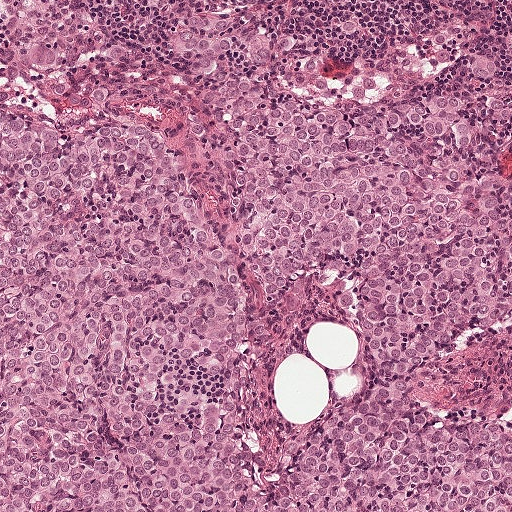
Lymph node section stained with H&E, from a whole-slide image of a breast-cancer sentinel node. Magnification about 10×, about 0.5 mm across the frame.
Metastatic tumour outline, simplified to 24 points and listed clockwise in crop pixels (x, y): (258, 23), (262, 83), (332, 108), (489, 54), (511, 120), (477, 157), (511, 186), (511, 316), (416, 381), (511, 420), (511, 511), (0, 511), (0, 51), (46, 44), (194, 195), (267, 471), (364, 387), (357, 321), (340, 287), (262, 300), (176, 131), (238, 64), (184, 72), (170, 25).
The annotated tumour makes up about 75% of the crop.